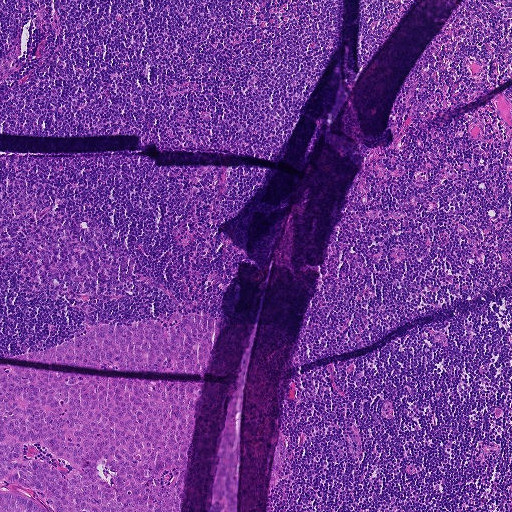
H&E-stained section of a sentinel lymph node (breast cancer), from a whole-slide image, viewed at about 5×: the field is about 0.93 mm across.
Boundaries of three metastatic tumour regions, simplified and listed clockwise, largest first: region 1: (0, 366), (128, 382), (200, 384), (178, 511), (56, 511), (42, 492), (0, 484); region 2: (190, 314), (219, 318), (203, 373), (47, 363), (15, 357), (57, 345), (103, 324), (119, 326), (147, 320), (170, 327); region 3: (0, 492), (10, 492), (26, 496), (45, 511), (0, 511).
About 10% of the image area is annotated as tumour.